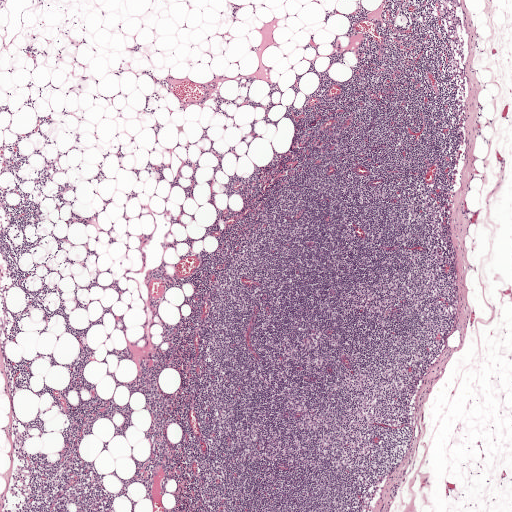
H&E-stained section of a sentinel lymph node (breast cancer), from a whole-slide image, viewed at about 2.5×: the field is about 2.0 mm across.